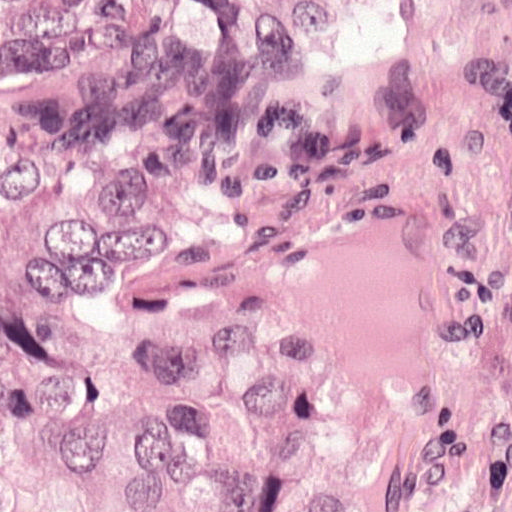
This is a crop of a whole-slide image: an H&E-stained breast-cancer sentinel lymph node section at roughly 40× magnification (the crop spans about 0.12 mm).
Tumour region outline (a closed clockwise path, crop pixels): (0, 0), (370, 0), (374, 32), (320, 111), (222, 139), (165, 218), (246, 270), (317, 337), (395, 511), (0, 511).
About 60% of this field is tumour.